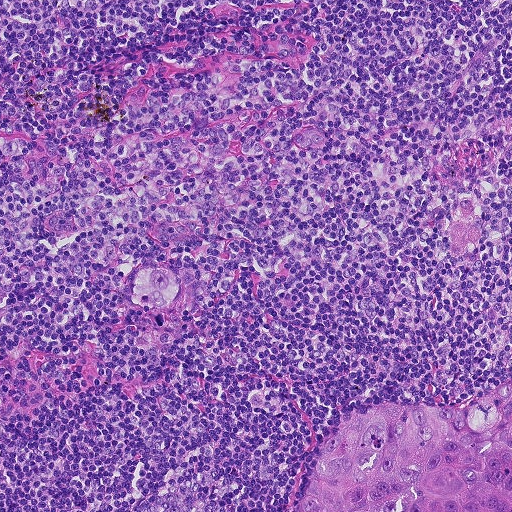
A 0.46-mm field of an H&E-stained sentinel lymph node from a breast-cancer patient (whole-slide image), shown at about 10×.
Two metastatic tumour regions, each outlined as a closed clockwise path in crop pixels (x, y), largest first: region 1: (511, 369), (511, 511), (294, 511), (334, 426), (350, 412), (372, 404), (475, 401), (494, 393); region 2: (153, 268), (167, 268), (180, 283), (178, 296), (162, 310), (142, 310), (129, 295), (134, 274).
The annotated tumour makes up about 10% of the crop.